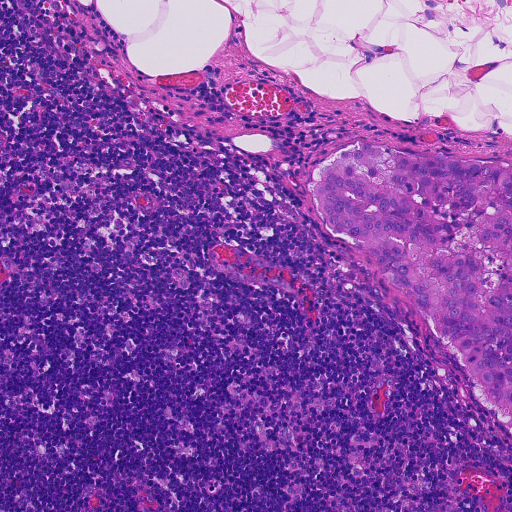
H&E-stained section of a sentinel lymph node (breast cancer), from a whole-slide image, viewed at about 10×: the field is about 0.46 mm across.
The outlined metastatic tumour's edge, as a closed clockwise path of 8 points: (360, 139), (511, 164), (511, 437), (420, 316), (332, 231), (313, 199), (310, 174), (317, 164).
Tumour covers about 10% of the frame.